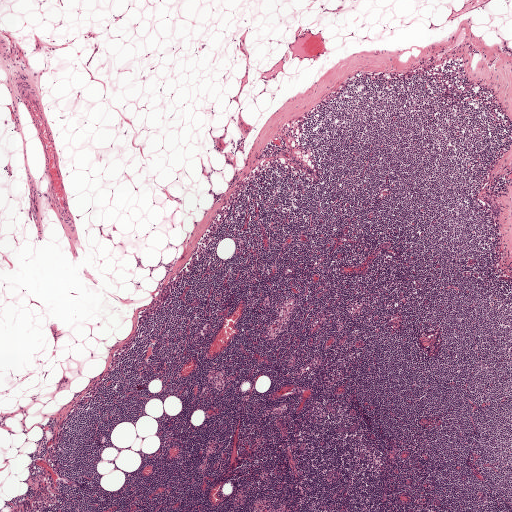
H&E-stained section of a sentinel lymph node (breast cancer), from a whole-slide image, viewed at about 2.5×: the field is about 2.0 mm across.
Tumour region outline (a closed clockwise path, crop pixels): (484, 197), (486, 198), (496, 206), (500, 210), (501, 216), (498, 217), (492, 215), (488, 204), (483, 199).
Under 5% of the image area is annotated as tumour.